Lymph node section stained with H&E, from a whole-slide image of a breast-cancer sentinel node. Magnification about 10×, about 0.5 mm across the frame.
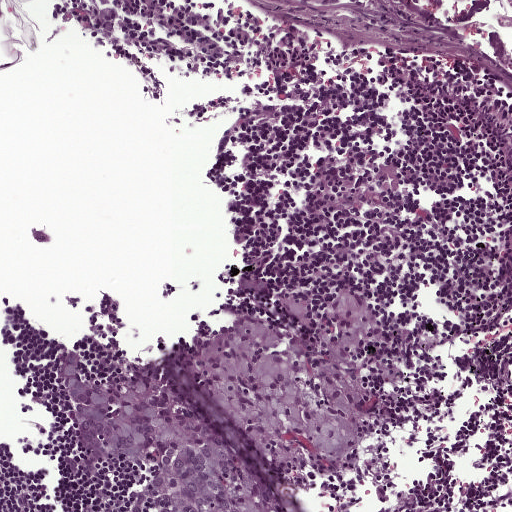
Question: Show where the tumour is in this image.
Answer: Outlines of three tumour regions, largest first (closed clockwise paths, crop pixels): region 1: (320, 278), (347, 281), (384, 320), (389, 342), (365, 458), (343, 469), (312, 462), (303, 511), (138, 511), (149, 487), (143, 466), (74, 446), (56, 358), (71, 342), (100, 378), (118, 358), (258, 310); region 2: (87, 6), (119, 6), (124, 16), (113, 33), (100, 28), (94, 22); region 3: (292, 0), (347, 0), (334, 9), (310, 6).
About 20% of this field is tumour.